Question: 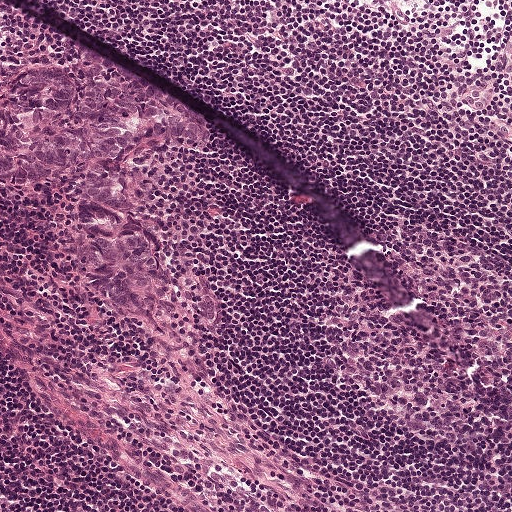
This is a crop of a whole-slide image: an H&E-stained breast-cancer sentinel lymph node section at roughly 10× magnification (the crop spans about 0.5 mm).
What fraction of the image area is metastatic tumour?

Choices:
 (A) about 10% to 20%
 (B) about 25% to 45%
 (C) about 50% or more
 (D) none: no tumour is outlined
 (E) about 5% or less

Answer: (A) about 10% to 20%
About 10% of the field is tumour.
Tumour region outline (a closed clockwise path, crop pixels): (50, 66), (124, 79), (181, 108), (205, 128), (211, 150), (135, 157), (130, 194), (163, 224), (193, 306), (158, 325), (116, 308), (91, 286), (75, 244), (76, 192), (55, 183), (1, 187), (0, 80), (23, 68).